This is a crop of a whole-slide image: an H&E-stained breast-cancer sentinel lymph node section at roughly 10× magnification (the crop spans about 0.46 mm).
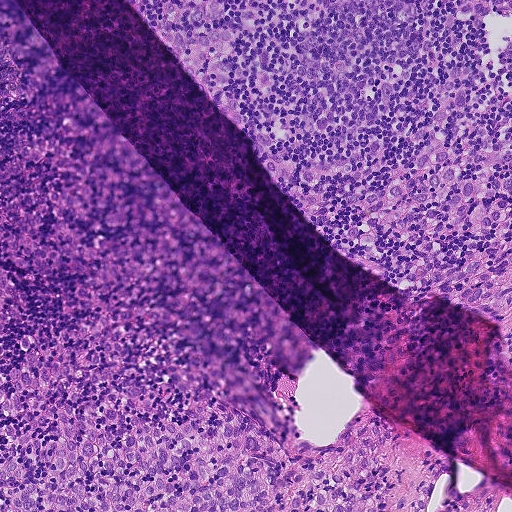
Metastatic tumour is annotated in this field.
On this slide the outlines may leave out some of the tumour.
Boundaries of two metastatic tumour regions, simplified and listed clockwise, largest first: region 1: (0, 0), (17, 0), (321, 350), (292, 396), (294, 433), (327, 446), (364, 395), (412, 434), (393, 462), (427, 511), (0, 511); region 2: (124, 0), (511, 0), (511, 367), (480, 312), (354, 269).
About 75% of the image area is annotated as tumour.